H&E-stained section of a sentinel lymph node (breast cancer), from a whole-slide image, viewed at about 20×: the field is about 0.25 mm across.
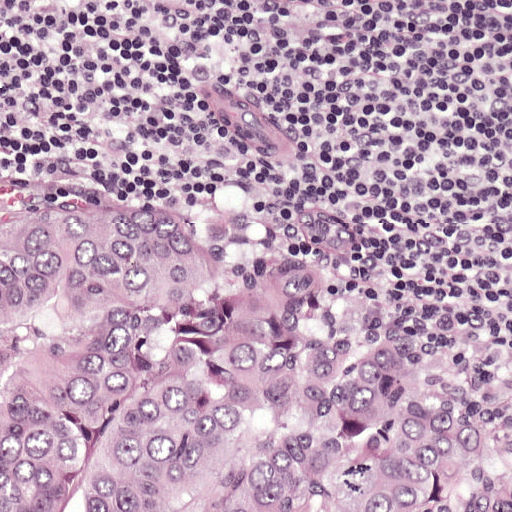
Metastatic tumour outline, simplified to 7 points and listed clockwise in crop pixels (x, y): (0, 152), (178, 208), (357, 308), (457, 326), (511, 321), (511, 511), (0, 511).
About 50% of the image area is annotated as tumour.